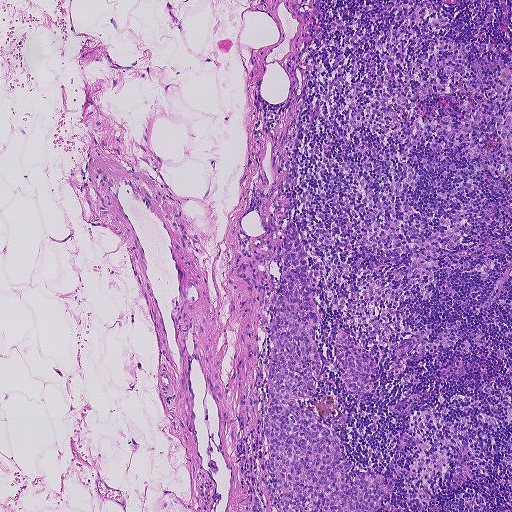
H&E-stained section of a sentinel lymph node (breast cancer), from a whole-slide image, viewed at about 5×: the field is about 0.93 mm across.
Two metastatic tumour regions, each outlined as a closed clockwise path in crop pixels (x, y), largest first: region 1: (293, 220), (311, 278), (319, 352), (334, 361), (340, 327), (378, 368), (373, 388), (357, 396), (348, 393), (334, 363), (325, 362), (317, 389), (317, 398), (336, 398), (342, 405), (343, 424), (331, 430), (339, 436), (342, 460), (355, 464), (351, 472), (380, 474), (395, 483), (375, 511), (278, 511), (266, 507), (248, 511), (254, 491), (266, 504), (260, 486), (269, 459), (262, 421), (266, 360), (274, 342), (268, 307), (280, 281), (286, 224); region 2: (391, 504), (400, 508), (409, 510), (412, 511), (386, 511).
About 10% of the image area is annotated as tumour.